Question: 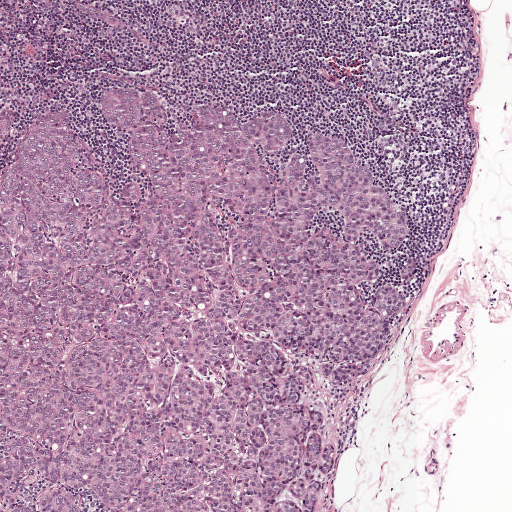
About what magnification does this crop show?

Choices:
 (A) about 40×
 (B) about 10×
 (C) about 5×
 (D) about 2.5×
 (E) about 20×

Answer: (C) about 5×
Lymph node section stained with H&E, from a whole-slide image of a breast-cancer sentinel node. Magnification about 5×, about 1 mm across the frame.
Boundaries of two metastatic tumour regions, simplified and listed clockwise, largest first: region 1: (113, 85), (165, 98), (171, 135), (196, 104), (271, 110), (270, 168), (306, 175), (319, 131), (366, 160), (409, 231), (353, 246), (362, 295), (406, 301), (350, 404), (307, 384), (320, 509), (0, 511), (0, 175), (35, 116), (74, 114), (136, 211), (153, 193), (150, 179); region 2: (8, 106), (18, 113), (18, 127), (0, 160), (0, 109).
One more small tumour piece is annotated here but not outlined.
The annotated tumour makes up about 55% of the crop.